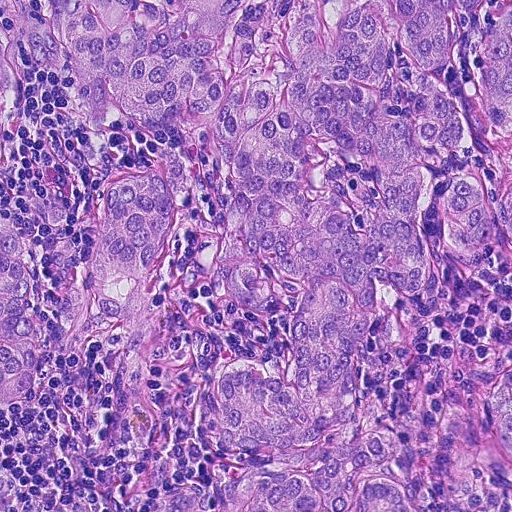
H&E-stained section of a sentinel lymph node (breast cancer), from a whole-slide image, viewed at about 20×: the field is about 0.23 mm across.
Outlines of four tumour regions, largest first (closed clockwise paths, crop pixels): region 1: (482, 0), (435, 76), (462, 140), (422, 200), (438, 290), (425, 310), (370, 278), (378, 324), (346, 428), (426, 442), (452, 402), (480, 420), (511, 371), (511, 458), (414, 492), (417, 511), (152, 511), (265, 460), (220, 446), (201, 384), (238, 364), (288, 377), (306, 287), (264, 260), (275, 302), (234, 302), (218, 286), (230, 192), (206, 126), (188, 114), (144, 129), (108, 92), (100, 130), (70, 58), (26, 58), (20, 40), (0, 162), (0, 22), (54, 27), (50, 5); region 2: (152, 170), (166, 186), (170, 206), (147, 266), (149, 288), (160, 308), (160, 330), (148, 348), (128, 354), (100, 320), (88, 279), (91, 258), (107, 215), (102, 206), (111, 184), (130, 172); region 3: (511, 2), (511, 248), (504, 243), (483, 254), (460, 254), (442, 240), (440, 216), (446, 192), (459, 173), (482, 180), (490, 194), (510, 180), (500, 160), (480, 146), (466, 97), (480, 51); region 4: (0, 219), (15, 222), (42, 308), (44, 332), (36, 397), (22, 414), (1, 408).
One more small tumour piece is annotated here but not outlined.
About 60% of this field is tumour.